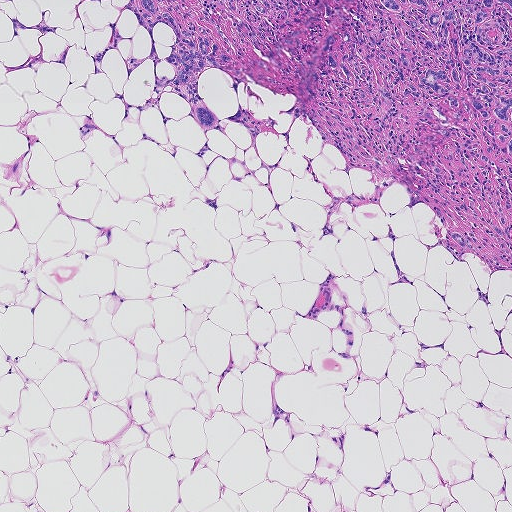
This is a crop of a whole-slide image: an H&E-stained breast-cancer sentinel lymph node section at roughly 5× magnification (the crop spans about 0.93 mm).
Metastatic tumour outline, simplified to 21 points and listed clockwise in crop pixels (x, y): (511, 0), (511, 271), (492, 270), (459, 247), (400, 180), (349, 165), (310, 118), (289, 114), (290, 93), (238, 82), (257, 137), (226, 120), (218, 122), (225, 132), (206, 130), (173, 87), (156, 93), (155, 74), (176, 75), (154, 63), (126, 4).
The annotated tumour makes up about 20% of the crop.